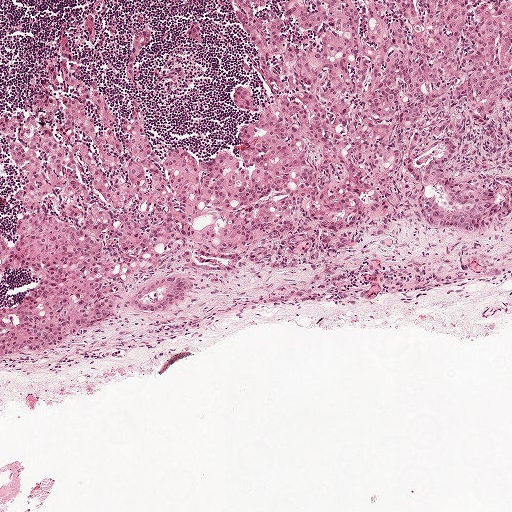
This is a crop of a whole-slide image: an H&E-stained breast-cancer sentinel lymph node section at roughly 5× magnification (the crop spans about 1 mm).
Metastatic tumour is annotated in this field.
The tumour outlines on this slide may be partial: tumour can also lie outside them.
Boundaries of two metastatic tumour regions, simplified and listed clockwise, largest first: region 1: (228, 0), (511, 0), (511, 222), (392, 207), (0, 355), (0, 305), (45, 290), (10, 261), (21, 172), (0, 111), (33, 95), (65, 31), (95, 44), (122, 109), (127, 49), (151, 26), (139, 107), (161, 144), (209, 155), (251, 119), (236, 82), (259, 106), (268, 92); region 2: (0, 216), (12, 238), (9, 256), (0, 271).
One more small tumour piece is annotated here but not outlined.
About 45% of the image area is annotated as tumour.